A 1.9-mm field of an H&E-stained sentinel lymph node from a breast-cancer patient (whole-slide image), shown at about 2.5×.
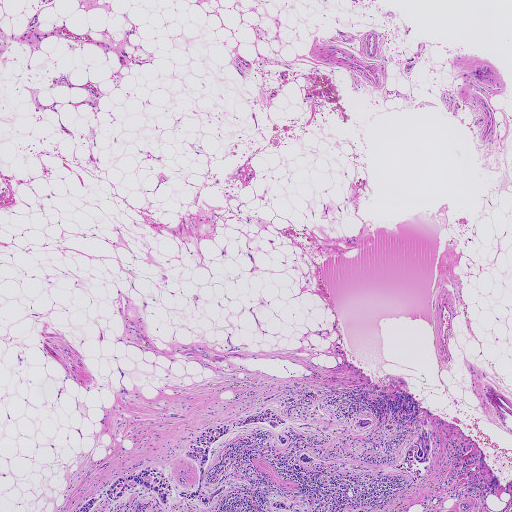
Boundaries of eight metastatic tumour regions, simplified and listed clockwise, largest first: region 1: (264, 409), (277, 409), (288, 422), (278, 428), (287, 443), (283, 447), (274, 440), (274, 432), (269, 427), (255, 424), (234, 430), (216, 441), (210, 468), (203, 480), (211, 491), (227, 485), (210, 508), (203, 510), (188, 506), (188, 511), (72, 511), (89, 496), (107, 490), (114, 479), (150, 465), (162, 469), (177, 490), (190, 491), (196, 488), (200, 476), (195, 464), (185, 457), (188, 448), (201, 434), (220, 424); region 2: (396, 390), (402, 390), (414, 397), (419, 412), (412, 425), (400, 425), (391, 420), (380, 422), (367, 407), (371, 398), (376, 398), (380, 392), (387, 392), (394, 399), (396, 396), (392, 391); region 3: (426, 426), (429, 427), (433, 436), (433, 451), (431, 465), (420, 480), (411, 488), (407, 489), (411, 479), (406, 472), (391, 469), (391, 466), (401, 461), (408, 445); region 4: (280, 497), (292, 501), (293, 506), (290, 510), (277, 511), (270, 507), (270, 500); region 5: (302, 452), (307, 452), (314, 455), (316, 461), (313, 463), (306, 464), (300, 463), (297, 457); region 6: (364, 418), (372, 418), (372, 422), (370, 426), (362, 428), (356, 427), (355, 423), (359, 419); region 7: (290, 397), (296, 399), (292, 403), (282, 406), (280, 405), (283, 401); region 8: (277, 394), (276, 397), (270, 401), (262, 402), (263, 399), (270, 395).
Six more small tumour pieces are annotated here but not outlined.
About 5% of this field is tumour.